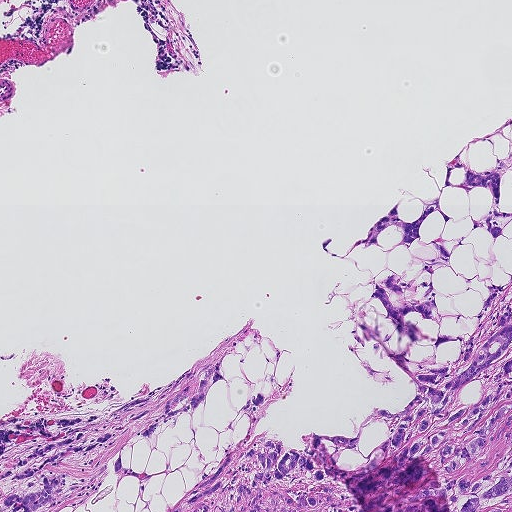
H&E-stained section of a sentinel lymph node (breast cancer), from a whole-slide image, viewed at about 5×: the field is about 0.93 mm across.
Metastatic tumour is annotated in this field.
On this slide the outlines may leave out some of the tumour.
Boundaries of three metastatic tumour regions, simplified and listed clockwise, largest first: region 1: (437, 197), (454, 217), (425, 218), (422, 243), (465, 237), (434, 271), (440, 322), (406, 313), (429, 335), (468, 336), (484, 284), (511, 274), (511, 511), (165, 511), (246, 436), (235, 414), (248, 395), (277, 394), (254, 438), (296, 450), (301, 432), (353, 437), (370, 410), (416, 397), (357, 321), (395, 351), (380, 304), (366, 303), (380, 279), (411, 280), (437, 251), (393, 248), (396, 226), (382, 248), (344, 260), (322, 240), (344, 254), (399, 200), (412, 221); region 2: (219, 360), (223, 377), (212, 384), (198, 408), (160, 425), (150, 438), (131, 439), (124, 445), (121, 461), (134, 472), (145, 470), (150, 480), (114, 474), (112, 463), (120, 447), (81, 497), (54, 511), (0, 511), (0, 418), (113, 411), (166, 384), (194, 363), (191, 394), (200, 378); region 3: (511, 146), (511, 162), (504, 176), (500, 193), (500, 210), (511, 211), (511, 220), (506, 225), (496, 240), (476, 220), (486, 212), (490, 204), (491, 196), (486, 188), (478, 189), (470, 193), (443, 186), (447, 168), (453, 162), (461, 163), (476, 172), (493, 169).
The annotated tumour makes up about 25% of the crop.